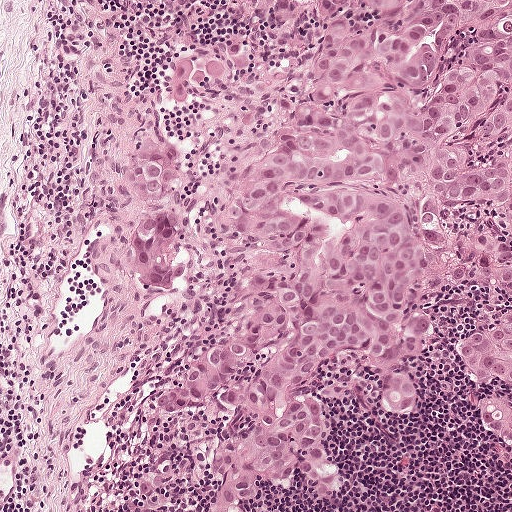
H&E-stained section of a sentinel lymph node (breast cancer), from a whole-slide image, viewed at about 10×: the field is about 0.5 mm across.
This field holds annotated metastatic tumour.
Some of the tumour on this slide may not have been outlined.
Boundaries of three metastatic tumour regions, simplified and listed clockwise, largest first: region 1: (158, 0), (511, 0), (511, 384), (462, 349), (509, 295), (464, 284), (415, 368), (425, 416), (383, 412), (368, 387), (339, 397), (331, 502), (294, 466), (267, 511), (136, 511), (139, 480), (200, 432), (161, 405), (222, 334), (236, 171), (276, 114), (280, 65); region 2: (158, 158), (174, 168), (176, 205), (186, 222), (186, 238), (176, 284), (166, 292), (159, 292), (133, 267), (136, 235), (142, 211), (130, 180), (132, 168), (147, 160); region 3: (492, 399), (511, 402), (511, 449), (506, 446), (496, 432), (484, 426), (482, 413), (484, 404).
About 50% of the image area is annotated as tumour.